H&E-stained section of a sentinel lymph node (breast cancer), from a whole-slide image, viewed at about 10×: the field is about 0.46 mm across.
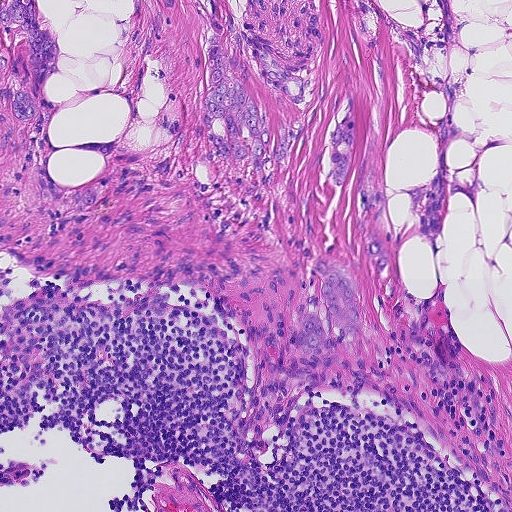
Boundaries of two metastatic tumour regions, simplified and listed clockwise, largest first: region 1: (317, 0), (325, 36), (314, 103), (323, 148), (350, 95), (352, 150), (341, 190), (349, 216), (378, 131), (397, 289), (366, 266), (359, 244), (355, 286), (366, 310), (363, 336), (316, 364), (296, 348), (293, 322), (301, 312), (321, 316), (312, 262), (319, 250), (346, 267), (354, 223), (340, 210), (326, 178), (315, 121), (273, 190), (206, 152), (203, 100), (210, 89), (200, 38), (205, 8), (298, 61), (310, 55), (315, 41), (306, 3); region 2: (8, 0), (37, 0), (56, 46), (55, 72), (40, 92), (40, 117), (27, 121), (0, 108), (0, 6).
About 10% of this field is tumour.